Question: 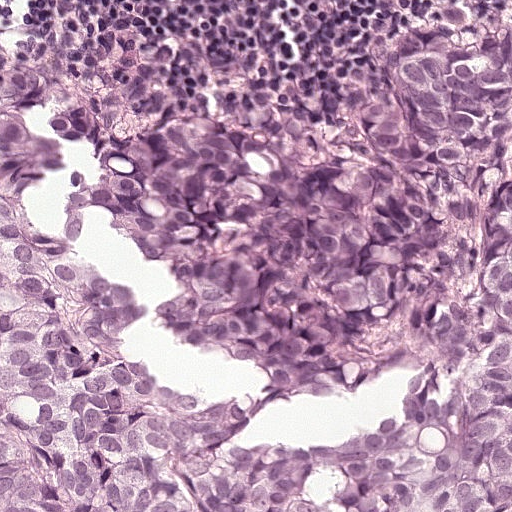
H&E-stained section of a sentinel lymph node (breast cancer), from a whole-slide image, viewed at about 20×: the field is about 0.25 mm across.
About how much of this crop is taken up by metastatic carcinoma?

Choices:
 (A) about 50% or more
 (B) about 5% or less
 (C) about 25% to 45%
 (D) none: no tumour is outlined
 (E) about 10% to 20%

Answer: (A) about 50% or more
About 75% of the field is tumour.
Tumour region outline (a closed clockwise path, crop pixels): (511, 4), (511, 511), (0, 511), (0, 56), (123, 70), (143, 56), (262, 117), (300, 114), (362, 144), (407, 60).
The outline encloses two non-tumour holes totalling about 10% of the region's area.